Lymph node section stained with H&E, from a whole-slide image of a breast-cancer sentinel node. Magnification about 2.5×, about 2.0 mm across the frame.
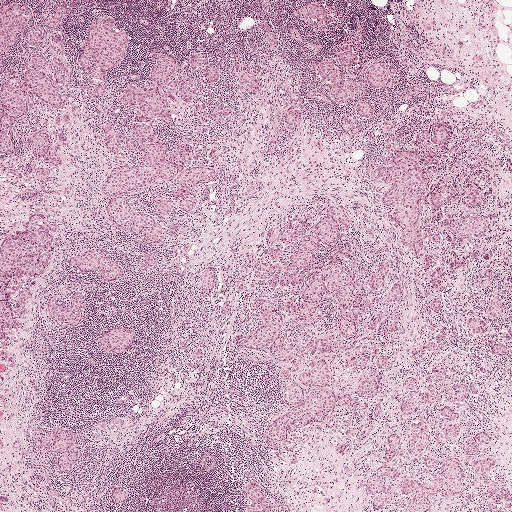
Metastatic tumour is annotated in this field.
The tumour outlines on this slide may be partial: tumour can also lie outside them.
Boundaries of six metastatic tumour regions, simplified and listed clockwise, largest first: region 1: (175, 54), (177, 83), (175, 89), (171, 91), (176, 98), (174, 101), (167, 99), (173, 111), (170, 124), (159, 117), (146, 124), (153, 128), (158, 140), (165, 145), (165, 157), (186, 141), (192, 143), (194, 152), (182, 171), (169, 182), (158, 178), (137, 191), (108, 197), (103, 194), (101, 188), (108, 171), (121, 162), (139, 165), (143, 155), (139, 148), (141, 140), (131, 131), (139, 110), (124, 103), (121, 96), (131, 84), (152, 85), (151, 69), (159, 55); region 2: (40, 212), (48, 220), (58, 225), (54, 237), (52, 258), (47, 269), (38, 276), (37, 283), (32, 288), (24, 305), (25, 315), (19, 318), (24, 326), (20, 329), (6, 326), (5, 341), (0, 343), (0, 244), (24, 232), (31, 214); region 3: (113, 15), (118, 27), (129, 31), (130, 39), (124, 60), (116, 64), (113, 70), (106, 71), (108, 89), (104, 97), (100, 99), (92, 96), (94, 88), (86, 83), (88, 71), (78, 61), (81, 45), (89, 27), (98, 16); region 4: (100, 248), (109, 258), (119, 264), (124, 272), (122, 279), (117, 282), (109, 282), (98, 278), (97, 269), (86, 275), (81, 273), (79, 268), (67, 264), (68, 260), (74, 255); region 5: (10, 3), (16, 5), (25, 4), (30, 8), (30, 14), (26, 27), (21, 34), (15, 36), (13, 46), (0, 57), (0, 8); region 6: (110, 327), (132, 329), (136, 335), (135, 343), (121, 354), (103, 351), (96, 340).
About 5% of the image area is annotated as tumour.